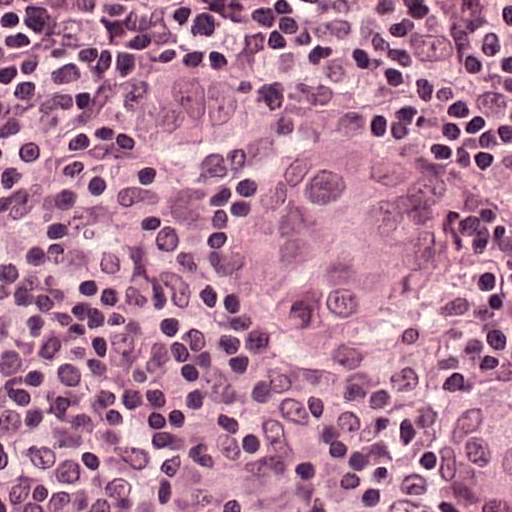
This is a crop of a whole-slide image: an H&E-stained breast-cancer sentinel lymph node section at roughly 40× magnification (the crop spans about 0.12 mm).
This field holds annotated metastatic tumour.
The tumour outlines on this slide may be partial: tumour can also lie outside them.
Boundaries of three metastatic tumour regions, simplified and listed clockwise, largest first: region 1: (358, 122), (444, 162), (477, 213), (461, 310), (444, 327), (427, 327), (370, 360), (301, 360), (216, 321), (216, 276), (239, 213), (284, 139); region 2: (506, 401), (511, 401), (511, 511), (443, 511), (437, 487), (432, 487), (432, 452), (437, 452), (437, 441), (443, 430), (449, 430), (449, 424), (472, 413), (483, 413), (489, 407), (506, 407); region 3: (466, 0), (511, 0), (511, 76), (495, 60), (495, 54), (483, 37), (483, 31), (478, 31), (478, 8), (472, 8), (472, 3).
About 20% of the image area is annotated as tumour.